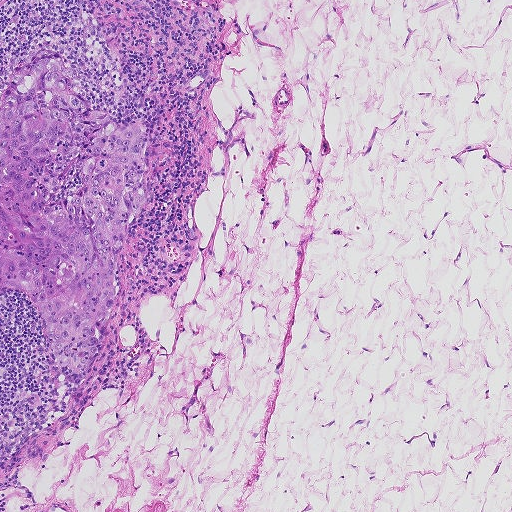
H&E-stained section of a sentinel lymph node (breast cancer), from a whole-slide image, viewed at about 5×: the field is about 0.93 mm across.
The outlined metastatic tumour's edge, as a closed clockwise path of 16 points: (48, 51), (64, 60), (87, 103), (115, 125), (146, 133), (153, 198), (119, 253), (108, 331), (83, 381), (67, 381), (57, 367), (42, 315), (20, 290), (0, 294), (0, 104), (18, 68).
About 10% of this field is tumour.